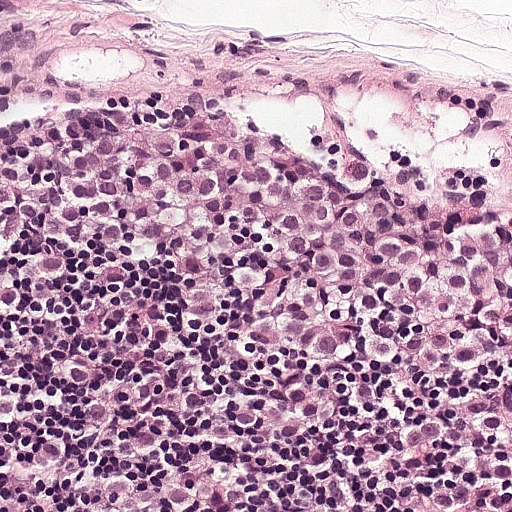
This is a crop of a whole-slide image: an H&E-stained breast-cancer sentinel lymph node section at roughly 20× magnification (the crop spans about 0.25 mm).
One metastatic tumour region; its boundary, reduced to 9 corners and listed clockwise: (0, 114), (292, 116), (511, 158), (511, 511), (0, 511), (0, 432), (74, 432), (54, 377), (6, 338).
About 75% of this field is tumour.